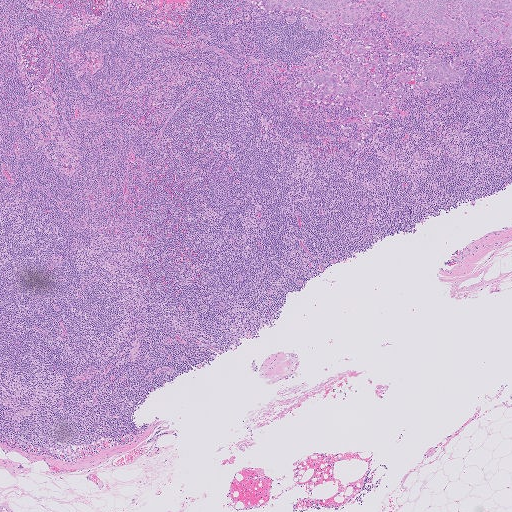
A 2.0-mm field of an H&E-stained sentinel lymph node from a breast-cancer patient (whole-slide image), shown at about 2.5×.
One metastatic tumour region; its boundary, reduced to 23 corners and listed clockwise: (511, 0), (511, 55), (499, 65), (472, 65), (464, 79), (435, 94), (407, 89), (400, 96), (398, 117), (370, 127), (363, 116), (301, 90), (315, 68), (306, 59), (314, 59), (324, 71), (342, 52), (348, 28), (315, 33), (290, 27), (284, 12), (268, 12), (255, 2).
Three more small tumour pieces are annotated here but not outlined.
About 5% of the image area is annotated as tumour.